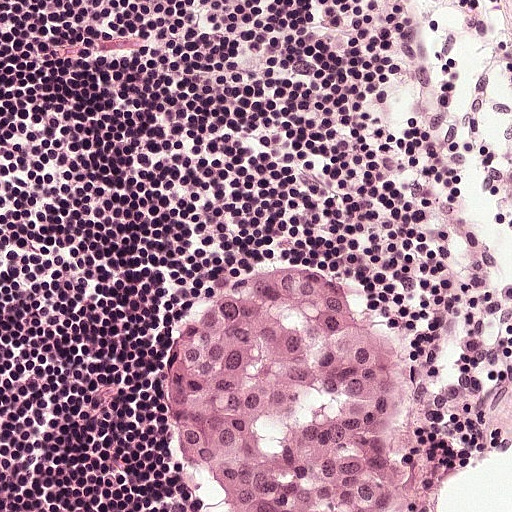
H&E-stained section of a sentinel lymph node (breast cancer), from a whole-slide image, viewed at about 20×: the field is about 0.25 mm across.
The outlined metastatic tumour's edge, as a closed clockwise path of 11 points: (274, 267), (365, 304), (415, 406), (415, 433), (387, 511), (212, 511), (198, 498), (166, 426), (162, 364), (188, 310), (218, 288).
The annotated tumour makes up about 20% of the crop.